Image:
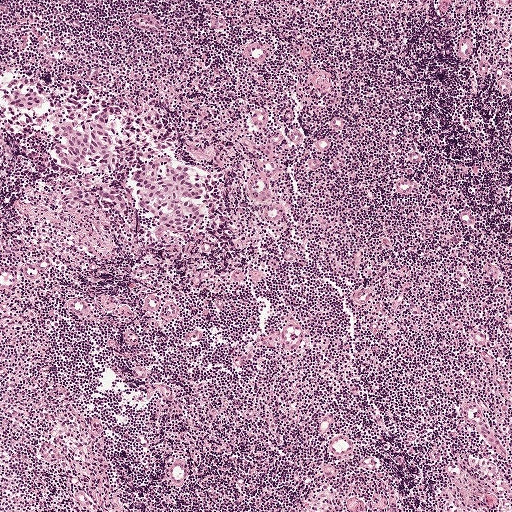
Lymph node section stained with H&E, from a whole-slide image of a breast-cancer sentinel node. Magnification about 5×, about 1 mm across the frame.
Question:
Where is the metastatic tumour in this field?
Answer:
Boundaries of two metastatic tumour regions, simplified and listed clockwise, largest first: region 1: (13, 76), (50, 78), (66, 90), (133, 103), (164, 120), (174, 134), (169, 150), (224, 187), (227, 216), (223, 224), (213, 228), (207, 210), (191, 229), (164, 226), (142, 206), (136, 178), (124, 184), (96, 168), (78, 174), (57, 162), (52, 132), (17, 123), (3, 103), (0, 92); region 2: (73, 184), (80, 184), (91, 189), (118, 190), (127, 197), (125, 210), (119, 213), (102, 204), (84, 205), (79, 207), (66, 206), (62, 197), (71, 190).
About 5% of this field is tumour.